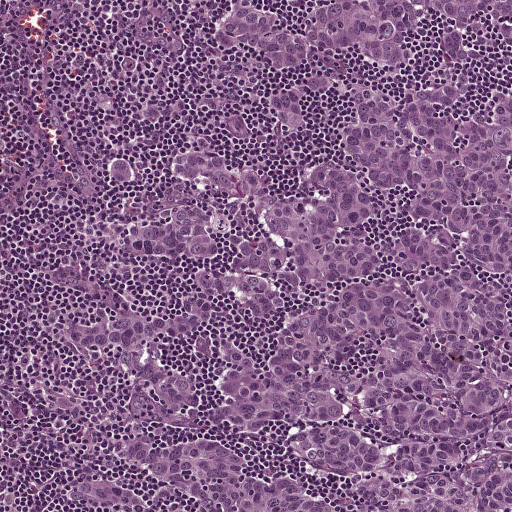
H&E-stained section of a sentinel lymph node (breast cancer), from a whole-slide image, viewed at about 10×: the field is about 0.5 mm across.
Metastatic tumour outline, simplified to 24 points and listed clockwise in crop pixels (x, y): (325, 0), (511, 0), (511, 511), (33, 511), (135, 472), (112, 455), (134, 432), (126, 376), (62, 343), (89, 321), (60, 264), (149, 306), (188, 293), (116, 243), (171, 168), (114, 190), (108, 157), (302, 168), (200, 136), (288, 84), (256, 56), (188, 49), (232, 1), (297, 22).
About 70% of this field is tumour.